This is a crop of a whole-slide image: an H&E-stained breast-cancer sentinel lymph node section at roughly 40× magnification (the crop spans about 0.12 mm).
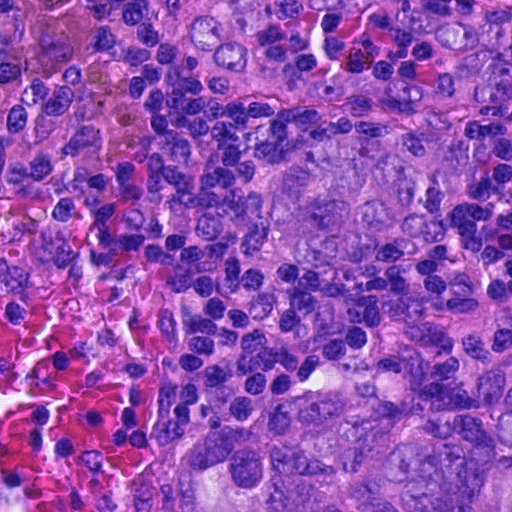
Question: Trace the edge of each tumour region in this crop, as (x, y) pixel points.
Answer: Outlines of two tumour regions, largest first (closed clockwise paths, crop pixels): region 1: (511, 348), (511, 511), (182, 511), (209, 440), (259, 400), (323, 387), (384, 397), (434, 435), (489, 361); region 2: (378, 131), (426, 170), (420, 233), (376, 276), (315, 271), (265, 228), (268, 166), (326, 140).
Tumour covers about 20% of the frame.